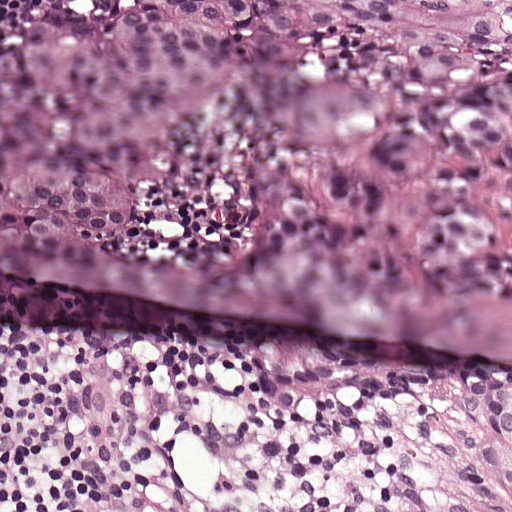
Lymph node section stained with H&E, from a whole-slide image of a breast-cancer sentinel node. Magnification about 20×, about 0.25 mm across the frame.
Boundaries of four metastatic tumour regions, simplified and listed clockwise, largest first: region 1: (130, 0), (507, 0), (499, 49), (431, 64), (360, 30), (292, 44), (204, 92), (117, 249), (0, 243), (0, 52); region 2: (511, 362), (511, 511), (387, 511), (375, 500); region 3: (452, 206), (509, 216), (508, 248), (467, 266), (427, 269), (408, 254), (414, 217); region 4: (511, 82), (511, 192), (503, 188), (487, 138).
About 30% of the image area is annotated as tumour.